A 0.46-mm field of an H&E-stained sentinel lymph node from a breast-cancer patient (whole-slide image), shown at about 10×.
Question: 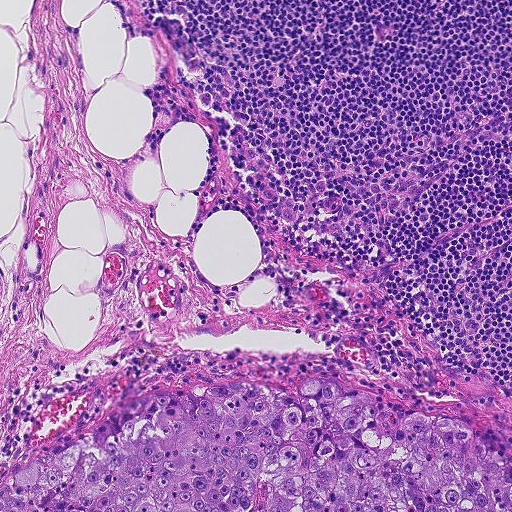
About how much of this crop is taken up by metastatic carcinoma?

Choices:
 (A) about 50% or more
 (B) none: no tumour is outlined
 (C) about 10% to 20%
 (D) about 25% to 45%
 (E) about 5% or less

Answer: (C) about 10% to 20%
About 20% of the field is tumour.
The outlined metastatic tumour's edge, as a closed clockwise path of 9 points: (321, 379), (452, 420), (511, 465), (511, 511), (0, 511), (0, 489), (30, 464), (129, 403), (204, 385).